Question: 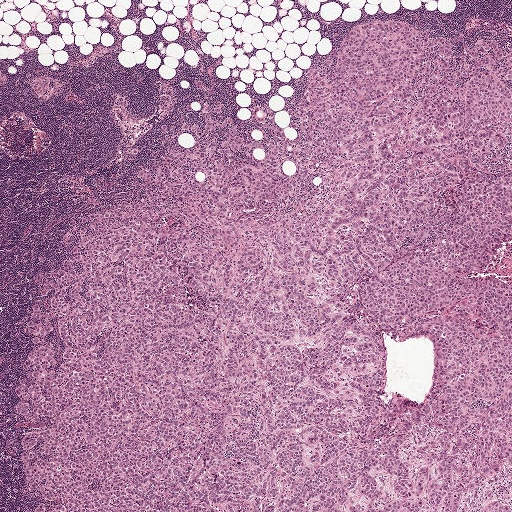
Lymph node section stained with H&E, from a whole-slide image of a breast-cancer sentinel node. Magnification about 2.5×, about 2.0 mm across the frame.
Roughly what share of this field is metastatic tumour?

Choices:
 (A) about 10% to 20%
 (B) about 25% to 45%
 (C) about 50% or more
 (D) none: no tumour is outlined
 (E) about 5% or less

Answer: (C) about 50% or more
The outlined metastatic tumour's edge, as a closed clockwise path of 20 points: (374, 19), (470, 43), (496, 30), (511, 44), (511, 511), (30, 511), (14, 411), (22, 322), (67, 256), (71, 218), (138, 196), (135, 169), (163, 149), (161, 126), (205, 120), (204, 102), (240, 132), (258, 107), (296, 113), (306, 70).
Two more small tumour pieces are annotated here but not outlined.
About 75% of the field is tumour.